H&E-stained section of a sentinel lymph node (breast cancer), from a whole-slide image, viewed at about 20×: the field is about 0.23 mm across.
Image:
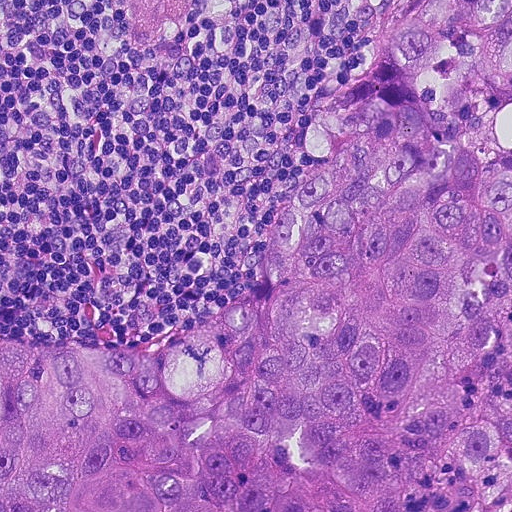
Question:
Outline the metastatic carcinoma in this image, as closed paths of (x, y) pixel coordinates.
Answer:
Metastatic tumour outline, simplified to 9 points and listed clockwise in crop pixels (x, y): (410, 0), (511, 0), (511, 511), (0, 511), (0, 345), (138, 345), (218, 320), (262, 255), (300, 138).
The annotated tumour makes up about 60% of the crop.